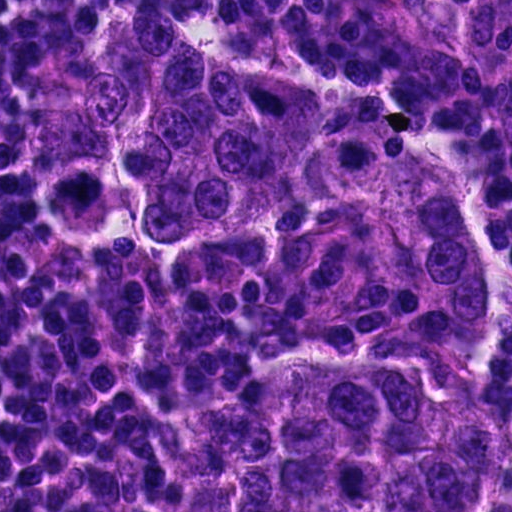
A 0.12-mm field of an H&E-stained sentinel lymph node from a breast-cancer patient (whole-slide image), shown at about 40×.
One metastatic tumour region; its boundary, reduced to 19 corners and listed clockwise: (127, 6), (189, 7), (199, 43), (388, 108), (444, 143), (502, 257), (502, 447), (482, 511), (224, 511), (208, 438), (227, 382), (264, 330), (267, 270), (211, 245), (152, 255), (87, 246), (35, 209), (35, 82), (74, 37).
The annotated tumour makes up about 55% of the crop.